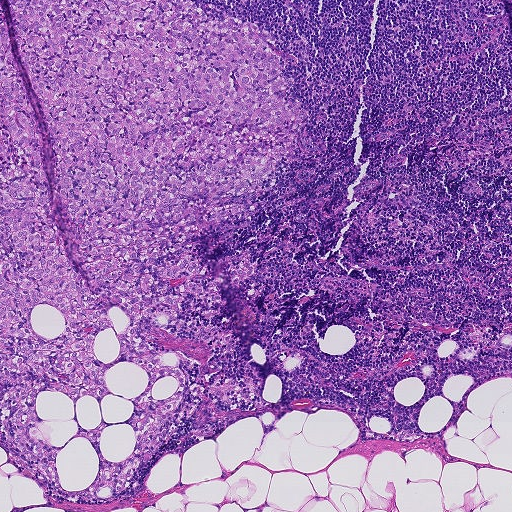
H&E-stained section of a sentinel lymph node (breast cancer), from a whole-slide image, viewed at about 5×: the field is about 0.93 mm across.
One metastatic tumour region; its boundary, reduced to 22 corners and listed clockwise: (0, 0), (192, 0), (212, 20), (253, 22), (306, 120), (270, 189), (229, 197), (217, 205), (246, 209), (165, 257), (243, 252), (255, 270), (224, 283), (218, 317), (190, 294), (147, 334), (185, 378), (157, 448), (126, 488), (77, 496), (22, 453), (1, 413).
The annotated tumour makes up about 40% of the crop.